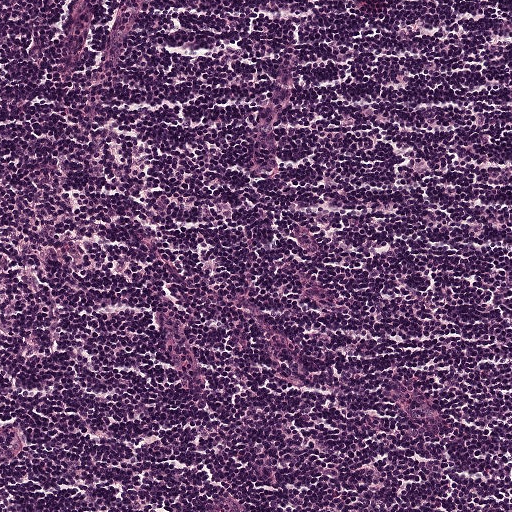
This is a crop of a whole-slide image: an H&E-stained breast-cancer sentinel lymph node section at roughly 10× magnification (the crop spans about 0.5 mm).
Question: Is any metastatic breast cancer visible in this crop?
Answer: No, this field holds no outlined metastasis.